This is a crop of a whole-slide image: an H&E-stained breast-cancer sentinel lymph node section at roughly 5× magnification (the crop spans about 1 mm).
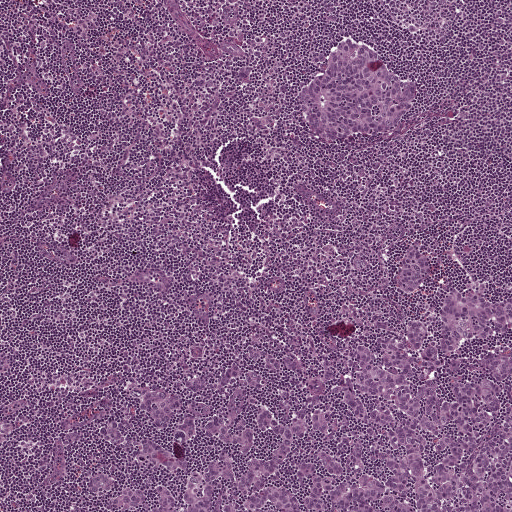
Boundaries of three metastatic tumour regions, simplified and listed clockwise, largest first: region 1: (419, 242), (437, 296), (511, 299), (511, 334), (488, 336), (511, 511), (116, 511), (84, 492), (163, 477), (100, 441), (106, 423), (176, 455), (214, 459), (208, 434), (177, 449), (152, 428), (128, 387), (252, 368), (251, 344), (343, 366), (405, 333), (428, 301), (394, 290), (392, 266); region 2: (355, 36), (377, 49), (392, 69), (414, 80), (419, 92), (417, 105), (402, 125), (380, 138), (342, 144), (320, 140), (310, 130), (298, 104), (300, 89), (334, 45); region 3: (252, 65), (253, 70), (249, 75), (244, 80), (239, 76), (238, 70), (242, 66).
Tumour covers about 30% of the frame.